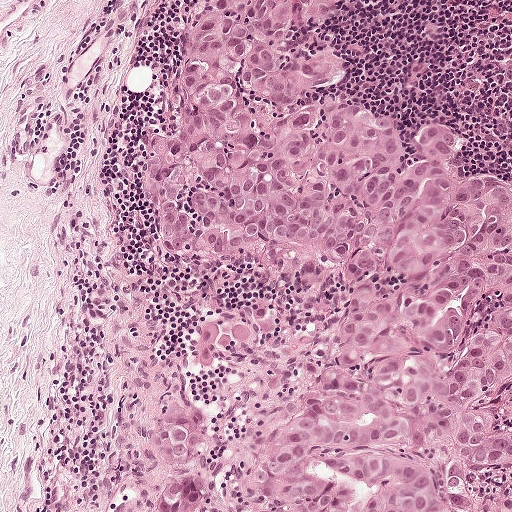
H&E-stained section of a sentinel lymph node (breast cancer), from a whole-slide image, viewed at about 10×: the field is about 0.5 mm across.
This field holds annotated metastatic tumour.
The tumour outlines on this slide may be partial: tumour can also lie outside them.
Boundaries of two metastatic tumour regions, simplified and listed clockwise, largest first: region 1: (359, 0), (321, 34), (348, 63), (326, 96), (394, 121), (400, 171), (428, 158), (416, 126), (448, 120), (466, 170), (511, 195), (511, 511), (263, 511), (262, 435), (302, 378), (306, 329), (273, 308), (278, 299), (169, 257), (143, 200), (146, 157), (190, 112), (195, 52), (227, 1); region 2: (180, 422), (186, 422), (200, 432), (202, 469), (212, 490), (211, 511), (161, 511), (168, 475), (162, 464), (162, 457), (156, 448), (158, 432).
The annotated tumour makes up about 50% of the crop.